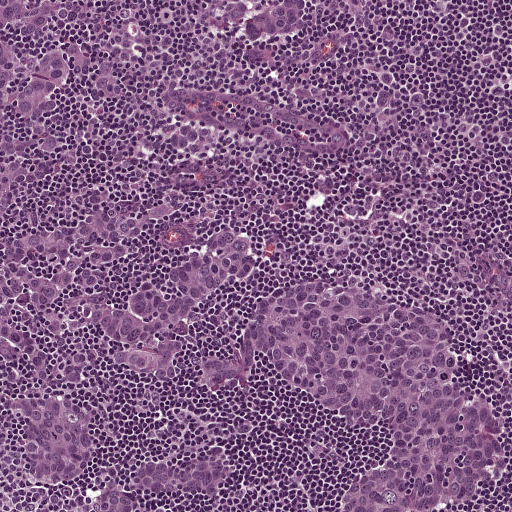
A 0.5-mm field of an H&E-stained sentinel lymph node from a breast-cancer patient (whole-slide image), shown at about 10×.
Outlines of three tumour regions, largest first (closed clockwise paths, crop pixels): region 1: (0, 0), (90, 0), (69, 5), (67, 43), (79, 37), (139, 95), (188, 112), (204, 140), (154, 150), (88, 132), (51, 208), (67, 216), (184, 192), (199, 200), (130, 272), (179, 267), (232, 224), (259, 243), (252, 294), (321, 279), (423, 303), (451, 324), (506, 432), (472, 508), (332, 511), (351, 473), (386, 447), (381, 426), (263, 376), (222, 389), (115, 380), (91, 411), (102, 452), (60, 494), (29, 492), (0, 410), (28, 386), (2, 374); region 2: (210, 434), (230, 439), (248, 450), (253, 471), (239, 488), (196, 498), (153, 498), (134, 509), (135, 511), (78, 511), (124, 456), (146, 454); region 3: (152, 0), (310, 0), (313, 18), (302, 34), (260, 38), (222, 32), (187, 10).
About 45% of this field is tumour.